A 0.5-mm field of an H&E-stained sentinel lymph node from a breast-cancer patient (whole-slide image), shown at about 10×.
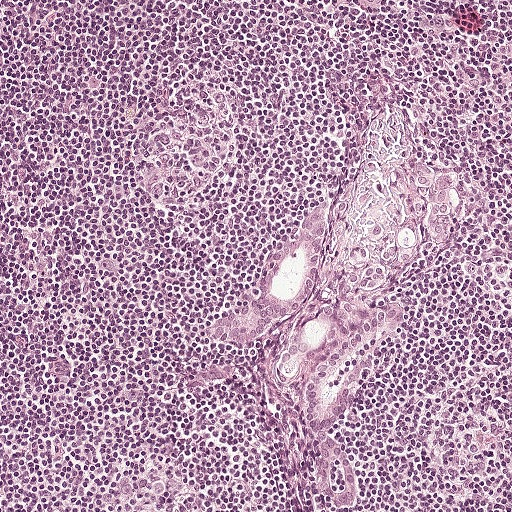
Question: Is there metastatic carcinoma in this field?
Answer: Yes.
Boundaries of five metastatic tumour regions, simplified and listed clockwise, largest first: region 1: (366, 187), (372, 200), (419, 232), (418, 257), (411, 265), (399, 266), (399, 274), (390, 284), (364, 292), (355, 311), (341, 323), (322, 354), (291, 380), (280, 380), (274, 377), (272, 366), (319, 301), (330, 277), (351, 261), (352, 243), (364, 225), (353, 210), (353, 200); region 2: (311, 200), (326, 208), (329, 230), (317, 257), (315, 279), (301, 321), (286, 334), (241, 352), (210, 336), (211, 327), (256, 296), (267, 269), (277, 261); region 3: (396, 302), (406, 303), (409, 310), (407, 322), (393, 330), (355, 388), (336, 429), (326, 436), (317, 436), (300, 415), (300, 396), (304, 384), (318, 357), (364, 318); region 4: (420, 162), (444, 166), (460, 182), (457, 208), (458, 222), (454, 243), (446, 249), (431, 244), (424, 239), (423, 215), (421, 212), (412, 212), (414, 182), (410, 180), (410, 176); region 5: (333, 434), (343, 444), (358, 468), (359, 481), (358, 497), (356, 505), (353, 508), (348, 510), (341, 510), (324, 501), (315, 478), (315, 457), (323, 438).
Region 5 encloses a non-tumour hole of about 20% of its area.
About 10% of the image area is annotated as tumour.